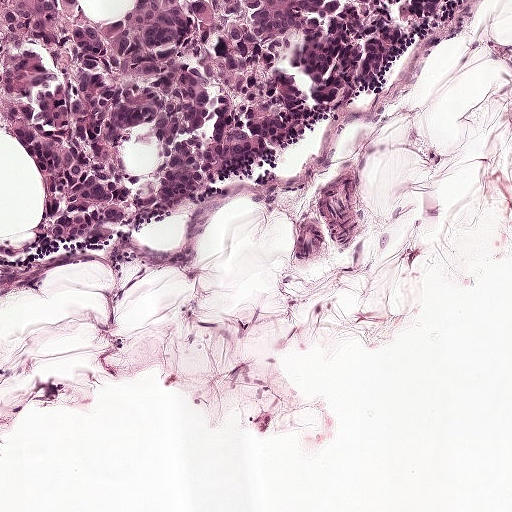
This is a crop of a whole-slide image: an H&E-stained breast-cancer sentinel lymph node section at roughly 10× magnification (the crop spans about 0.5 mm).
Metastatic tumour outline, simplified to 14 points and listed clockwise in crop pixels (x, y): (0, 0), (79, 0), (109, 26), (139, 0), (504, 0), (388, 68), (270, 166), (34, 297), (2, 297), (0, 242), (33, 240), (46, 207), (18, 142), (0, 140).
Tumour covers about 30% of the frame.